H&E-stained section of a sentinel lymph node (breast cancer), from a whole-slide image, viewed at about 10×: the field is about 0.5 mm across.
Question: 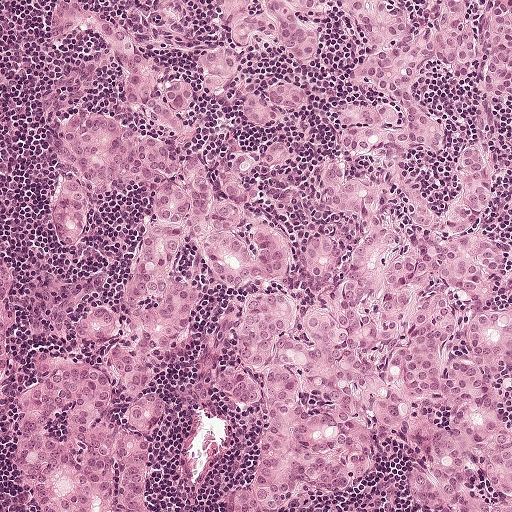
Estimate the proportion of this field that is metastatic tumour.

Choices:
 (A) about 10% to 20%
 (B) about 5% or less
 (C) none: no tumour is outlined
 (D) about 25% to 45%
 (E) about 50% or more

Answer: (E) about 50% or more
Two metastatic tumour regions, each outlined as a closed clockwise path in crop pixels (x, y), largest first: region 1: (212, 0), (511, 0), (472, 230), (511, 249), (511, 511), (334, 511), (408, 480), (378, 433), (356, 484), (233, 511), (265, 408), (218, 394), (240, 303), (192, 246), (144, 511), (36, 511), (8, 464), (30, 350), (104, 354), (32, 334), (28, 284), (99, 272), (88, 308), (120, 308), (155, 192), (90, 198), (58, 243), (46, 116), (168, 146), (103, 40), (45, 46), (39, 6), (130, 24), (187, 1), (200, 47), (152, 54), (193, 89), (230, 37); region 2: (0, 257), (6, 260), (14, 278), (14, 290), (11, 290), (9, 296), (14, 322), (14, 352), (11, 355), (11, 360), (0, 371).
Region 1 encloses two non-tumour holes totalling about 10% of its area.
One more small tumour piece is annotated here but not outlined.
About 70% of the field is tumour.